Question: 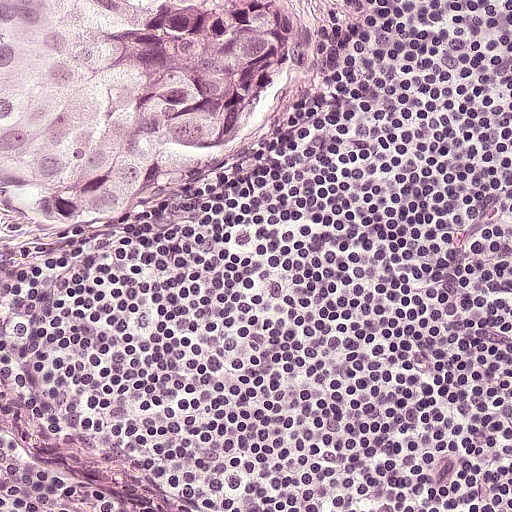
H&E-stained section of a sentinel lymph node (breast cancer), from a whole-slide image, viewed at about 20×: the field is about 0.25 mm across.
Estimate the proportion of this field that is metastatic tumour.

Choices:
 (A) about 50% or more
 (B) about 5% or less
 (C) about 10% to 20%
 (D) about 25% to 45%
 (E) none: no tumour is outlined

Answer: (C) about 10% to 20%
About 20% of the field is tumour.
Tumour region outline (a closed clockwise path, crop pixels): (283, 0), (291, 33), (283, 110), (235, 164), (194, 169), (103, 240), (42, 233), (0, 196), (0, 29), (17, 1).